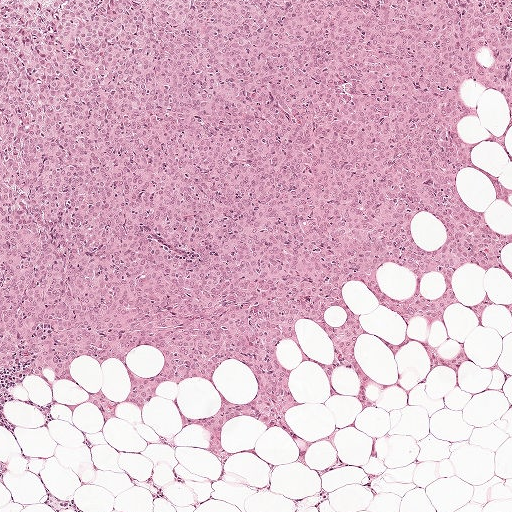
A 1-mm field of an H&E-stained sentinel lymph node from a breast-cancer patient (whole-slide image), shown at about 5×.
Boundaries of two metastatic tumour regions, simplified and listed clockwise, largest first: region 1: (0, 0), (511, 0), (511, 157), (482, 138), (504, 89), (458, 126), (511, 196), (456, 174), (511, 275), (341, 293), (455, 375), (359, 333), (359, 410), (287, 337), (308, 464), (246, 413), (222, 474), (174, 397), (242, 359), (139, 406), (159, 348), (80, 354), (105, 423), (2, 370); region 2: (511, 299), (511, 314), (503, 306), (498, 304), (507, 300).
About 65% of this field is tumour.